H&E-stained section of a sentinel lymph node (breast cancer), from a whole-slide image, viewed at about 10×: the field is about 0.5 mm across.
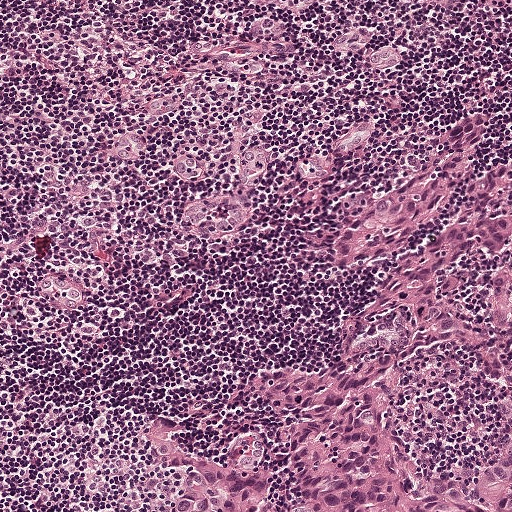
One metastatic tumour region; its boundary, reduced to 22 corners and listed clockwise: (472, 116), (483, 124), (475, 166), (511, 160), (511, 511), (157, 511), (165, 476), (132, 451), (138, 420), (157, 418), (170, 442), (207, 458), (241, 378), (328, 359), (334, 324), (361, 294), (361, 279), (325, 260), (326, 247), (364, 201), (427, 155), (435, 129).
About 30% of the image area is annotated as tumour.